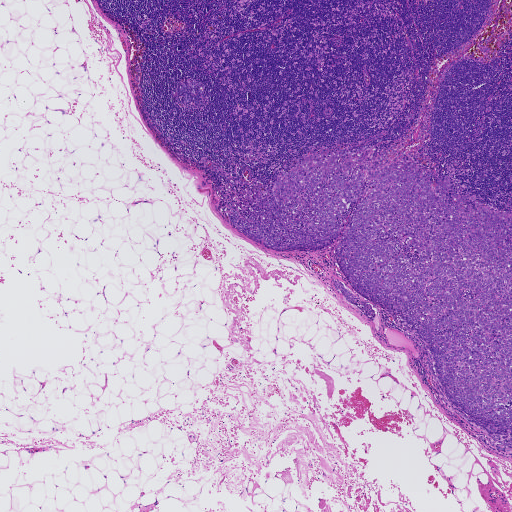
This is a crop of a whole-slide image: an H&E-stained breast-cancer sentinel lymph node section at roughly 2.5× magnification (the crop spans about 1.9 mm).
One metastatic tumour region; its boundary, reduced to 23 corners and listed clockwise: (377, 147), (378, 168), (422, 165), (508, 212), (511, 454), (489, 449), (444, 403), (403, 324), (375, 308), (372, 322), (343, 299), (330, 279), (367, 301), (338, 266), (338, 242), (273, 251), (227, 220), (230, 206), (240, 211), (250, 190), (267, 190), (294, 157), (331, 148).
Tumour covers about 15% of the frame.